Question: 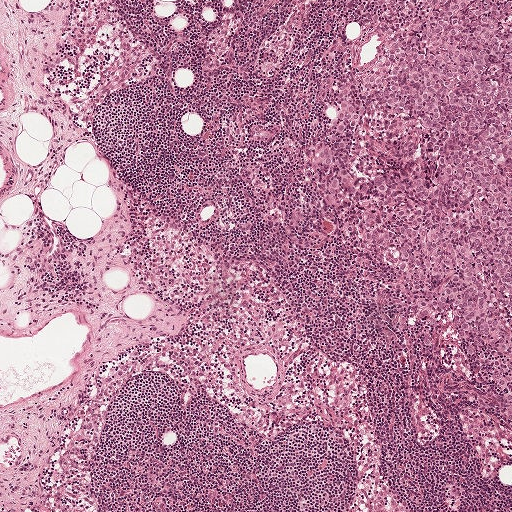
Lymph node section stained with H&E, from a whole-slide image of a breast-cancer sentinel node. Magnification about 5×, about 1 mm across the frame.
What fraction of the image area is metastatic tumour?

Choices:
 (A) about 5% or less
 (B) about 10% to 20%
 (C) none: no tumour is outlined
 (D) about 50% or more
 (E) about 25% to 45%

Answer: (B) about 10% to 20%
About 20% of the field is tumour.
Metastatic tumour outline, simplified to 18 points and listed clockwise in crop pixels (x, y): (359, 0), (511, 0), (511, 425), (461, 358), (452, 312), (425, 349), (413, 318), (378, 298), (395, 254), (352, 264), (349, 208), (333, 216), (305, 172), (338, 118), (332, 96), (379, 48), (373, 28), (354, 17).